Question: 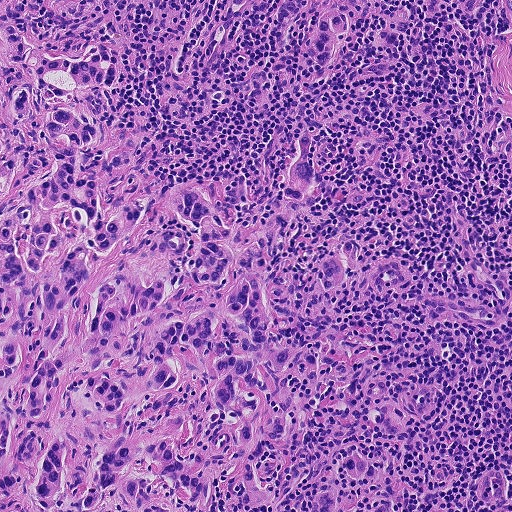
This is a crop of a whole-slide image: an H&E-stained breast-cancer sentinel lymph node section at roughly 10× magnification (the crop spans about 0.46 mm).
About how much of this crop is taken up by metastatic carcinoma?

Choices:
 (A) about 10% to 20%
 (B) about 50% or more
 (C) about 25% to 45%
 (D) none: no tumour is outlined
 (E) about 5% or less

Answer: (C) about 25% to 45%
About 45% of the field is tumour.
Boundaries of three metastatic tumour regions, simplified and listed clockwise, largest first: region 1: (0, 0), (42, 40), (110, 42), (124, 73), (114, 146), (200, 190), (231, 230), (263, 218), (311, 120), (313, 190), (280, 250), (293, 262), (325, 248), (350, 267), (331, 290), (281, 286), (276, 323), (321, 365), (282, 379), (299, 407), (247, 509), (0, 511); region 2: (332, 9), (348, 14), (349, 30), (337, 38), (335, 54), (326, 67), (311, 65), (302, 52), (311, 38), (318, 18); region 3: (351, 454), (380, 470), (380, 485), (351, 484), (338, 476), (338, 461).